Lymph node section stained with H&E, from a whole-slide image of a breast-cancer sentinel node. Magnification about 5×, about 0.93 mm across the frame.
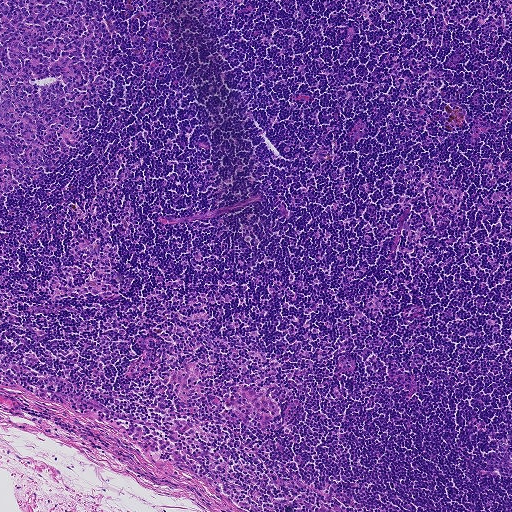
Question: Is any metastatic breast cancer visible in this crop?
Answer: No, this field holds no outlined metastasis.